Lymph node section stained with H&E, from a whole-slide image of a breast-cancer sentinel node. Magnification about 10×, about 0.5 mm across the frame.
Question: 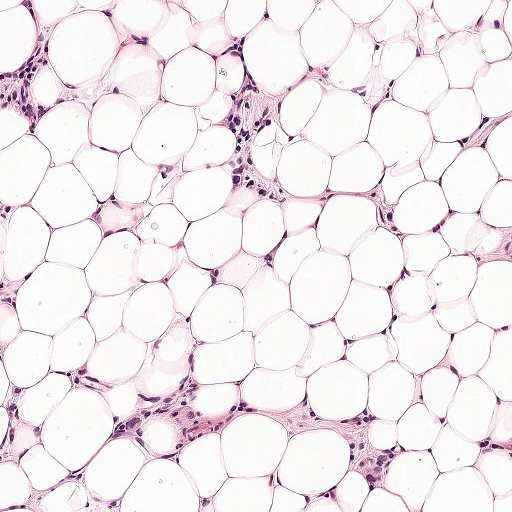
Estimate the proportion of this field that is metastatic tumour.

Choices:
 (A) about 25% to 45%
 (B) about 10% to 20%
 (C) none: no tumour is outlined
 (D) about 50% or more
 (E) about 5% or less

Answer: (B) about 10% to 20%
About 10% of the field is tumour.
Outlines of four tumour regions, largest first (closed clockwise paths, crop pixels): region 1: (196, 368), (198, 378), (192, 408), (195, 414), (210, 414), (228, 409), (239, 400), (270, 399), (288, 382), (332, 417), (354, 416), (366, 404), (374, 404), (381, 416), (376, 429), (403, 437), (403, 445), (396, 474), (384, 484), (382, 492), (370, 492), (350, 478), (345, 446), (322, 437), (286, 433), (262, 416), (196, 428), (180, 437), (168, 434), (164, 425), (156, 420), (148, 423), (133, 447), (108, 439), (106, 428), (114, 414), (175, 372); region 2: (245, 29), (253, 69), (271, 92), (265, 114), (250, 129), (250, 158), (260, 176), (284, 187), (284, 196), (279, 207), (218, 182), (228, 160), (228, 146), (224, 135), (212, 129), (212, 124), (220, 110), (220, 99), (234, 81), (230, 60), (215, 51); region 3: (28, 0), (32, 14), (50, 20), (57, 30), (52, 58), (42, 81), (34, 87), (34, 96), (67, 94), (46, 109), (31, 138), (20, 137), (18, 118), (0, 106), (0, 65), (16, 64), (28, 49), (28, 26), (14, 1); region 4: (17, 268), (22, 276), (24, 296), (12, 314), (2, 344), (7, 350), (14, 382), (28, 389), (16, 418), (39, 427), (42, 429), (42, 435), (30, 456), (0, 469), (0, 439), (6, 414), (8, 376), (3, 364), (0, 363), (0, 270).